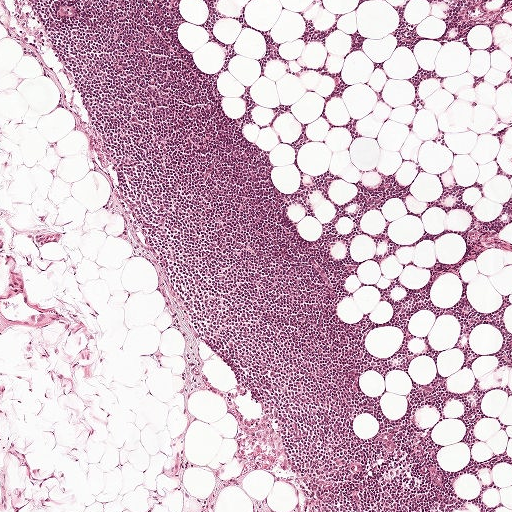
A 1-mm field of an H&E-stained sentinel lymph node from a breast-cancer patient (whole-slide image), shown at about 5×.
Question: Is there metastatic carcinoma in this field?
Answer: No, this field holds no outlined metastasis.